Question: 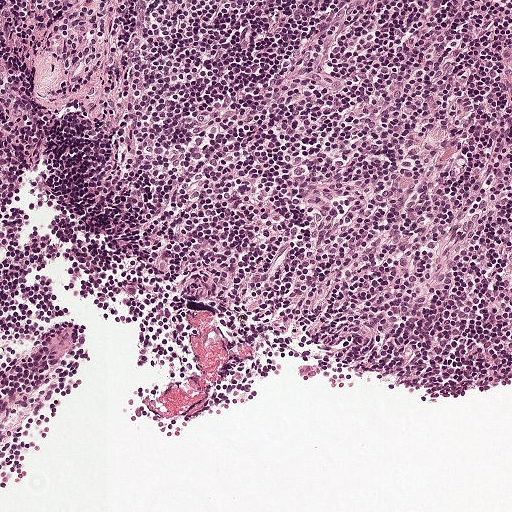
About what magnification does this crop show?

Choices:
 (A) about 5×
 (B) about 40×
 (C) about 2.5×
 (D) about 20×
 (E) about 10×

Answer: (E) about 10×
This is a crop of a whole-slide image: an H&E-stained breast-cancer sentinel lymph node section at roughly 10× magnification (the crop spans about 0.5 mm).